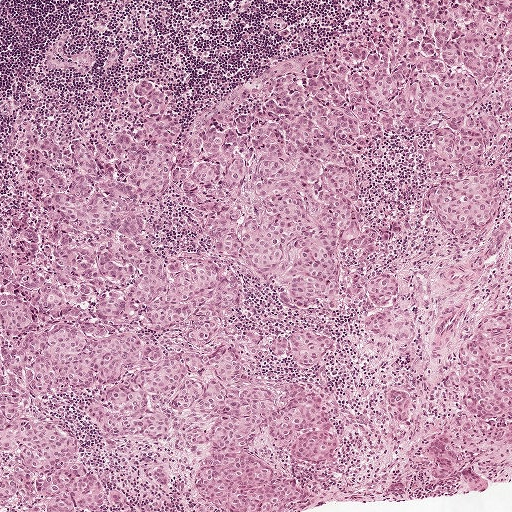
This is a crop of a whole-slide image: an H&E-stained breast-cancer sentinel lymph node section at roughly 5× magnification (the crop spans about 1 mm).
This field holds annotated metastatic tumour.
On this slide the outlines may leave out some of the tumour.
Outlines of three tumour regions, largest first (closed clockwise paths, crop pixels): region 1: (399, 0), (470, 2), (498, 23), (501, 55), (483, 102), (497, 124), (488, 148), (500, 211), (463, 237), (444, 235), (425, 208), (422, 161), (434, 135), (368, 140), (360, 182), (376, 241), (364, 253), (345, 246), (345, 281), (326, 308), (278, 302), (203, 232), (176, 164), (195, 133); region 2: (226, 345), (241, 370), (300, 373), (332, 399), (325, 458), (304, 464), (265, 431), (249, 446), (275, 480), (311, 492), (306, 500), (218, 511), (193, 476), (208, 446), (181, 438), (213, 417), (167, 406), (166, 436), (120, 438), (88, 419), (105, 386), (172, 353); region 3: (500, 309), (511, 311), (511, 412), (474, 411), (463, 400), (462, 384), (455, 366), (455, 350), (470, 329), (487, 316).
About 35% of the image area is annotated as tumour.